H&E-stained section of a sentinel lymph node (breast cancer), from a whole-slide image, viewed at about 10×: the field is about 0.5 mm across.
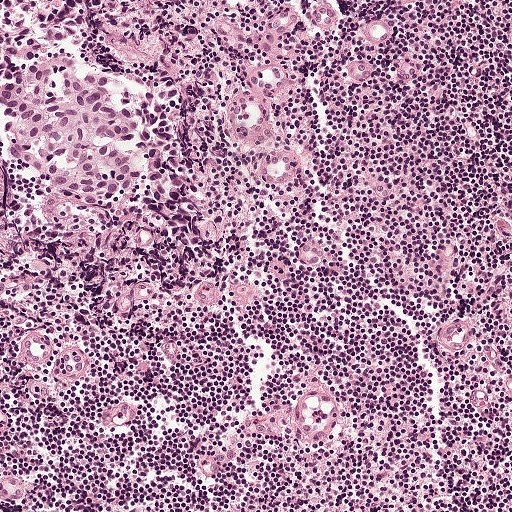
Tumour region outline (a closed clockwise path, crop pixels): (0, 0), (75, 0), (81, 26), (70, 44), (154, 92), (180, 116), (185, 180), (177, 193), (158, 200), (147, 164), (137, 185), (114, 202), (59, 194), (16, 154), (4, 131).
About 10% of this field is tumour.